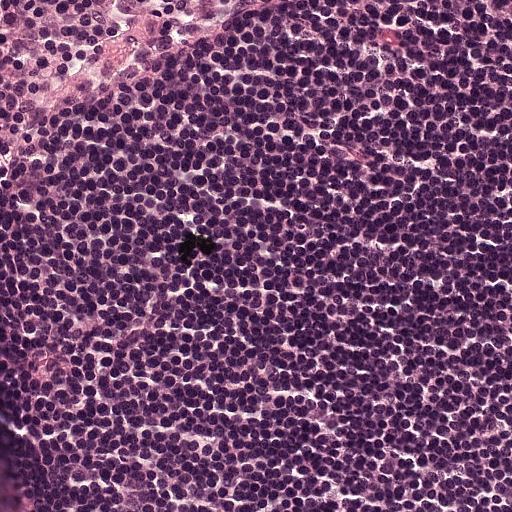
This is a crop of a whole-slide image: an H&E-stained breast-cancer sentinel lymph node section at roughly 20× magnification (the crop spans about 0.25 mm).
Question: Is there metastatic carcinoma in this field?
Answer: No: no metastatic tumour is outlined anywhere in this field.